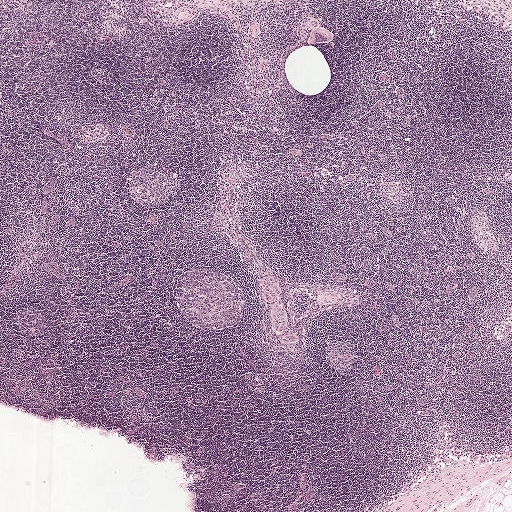
Lymph node section stained with H&E, from a whole-slide image of a breast-cancer sentinel node. Magnification about 2.5×, about 2.0 mm across the frame.
This field holds annotated metastatic tumour.
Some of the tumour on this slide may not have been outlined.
Tumour region outline (a closed clockwise path, crop pixels): (270, 275), (279, 283), (282, 293), (279, 304), (284, 306), (288, 318), (286, 331), (283, 334), (291, 333), (299, 336), (298, 340), (294, 342), (281, 341), (272, 330), (270, 315), (261, 288), (261, 280), (264, 276).
The annotated tumour makes up under 5% of the crop.